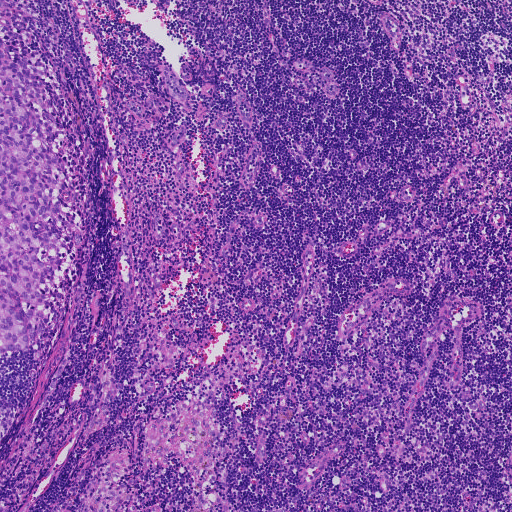
This is a crop of a whole-slide image: an H&E-stained breast-cancer sentinel lymph node section at roughly 5× magnification (the crop spans about 0.93 mm).
Metastatic tumour outline, simplified to 8 points and listed clockwise in crop pixels (x, y): (0, 0), (7, 0), (39, 24), (86, 162), (82, 272), (68, 315), (27, 352), (1, 357).
The annotated tumour makes up about 10% of the crop.